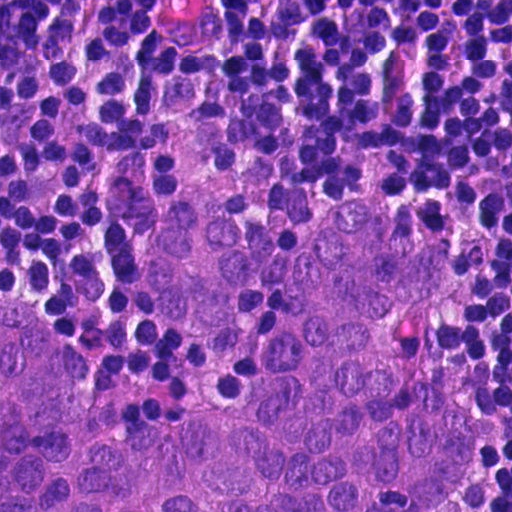
This is a crop of a whole-slide image: an H&E-stained breast-cancer sentinel lymph node section at roughly 40× magnification (the crop spans about 0.12 mm).
The outlined metastatic tumour's edge, as a closed clockwise path of 22 points: (181, 179), (230, 216), (288, 234), (338, 198), (399, 200), (452, 275), (397, 307), (388, 343), (484, 420), (471, 479), (430, 511), (0, 511), (0, 280), (47, 310), (86, 360), (104, 419), (227, 410), (261, 360), (276, 295), (233, 339), (169, 331), (126, 287).
About 40% of this field is tumour.